Question: 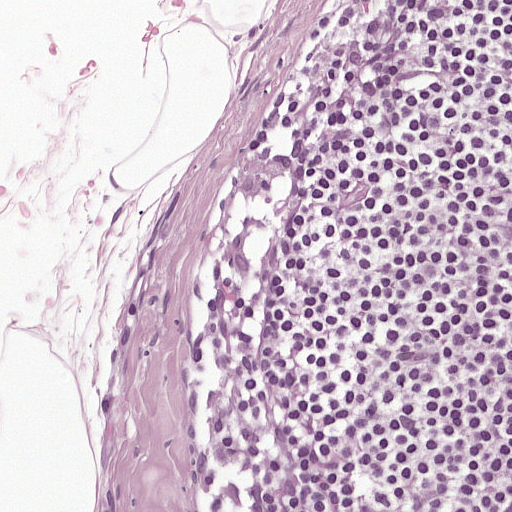
About what magnification does this crop show?

Choices:
 (A) about 20×
 (B) about 10×
 (C) about 5×
 (D) about 40×
 (E) about 2.5×

Answer: (A) about 20×
This is a crop of a whole-slide image: an H&E-stained breast-cancer sentinel lymph node section at roughly 20× magnification (the crop spans about 0.25 mm).